Lymph node section stained with H&E, from a whole-slide image of a breast-cancer sentinel node. Magnification about 2.5×, about 2.0 mm across the frame.
Image:
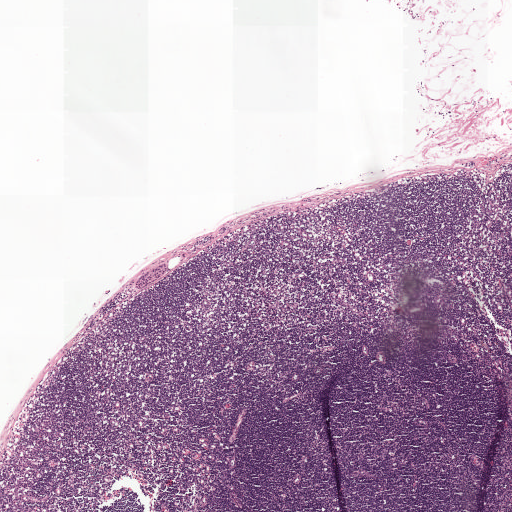
Question:
Which parts of this field are metastatic tumour?
Answer:
The outlined metastatic tumour's edge, as a closed clockwise path of 9 points: (165, 263), (166, 265), (166, 272), (153, 283), (142, 289), (136, 288), (134, 285), (138, 279), (157, 264).
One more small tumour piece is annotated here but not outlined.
Tumour covers under 5% of the frame.